Question: 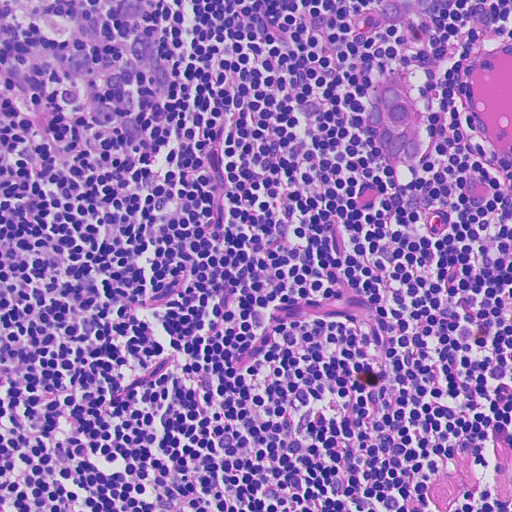
A 0.23-mm field of an H&E-stained sentinel lymph node from a breast-cancer patient (whole-slide image), shown at about 20×.
Roughly what share of this field is metastatic tumour?

Choices:
 (A) about 50% or more
 (B) about 10% to 20%
 (C) none: no tumour is outlined
 (D) about 5% or less
 (E) about 25% to 45%

Answer: (D) about 5% or less
Under 5% of the field is tumour.
Boundaries of two metastatic tumour regions, simplified and listed clockwise, largest first: region 1: (386, 79), (398, 79), (426, 114), (423, 136), (426, 150), (416, 165), (399, 162), (364, 136), (362, 110); region 2: (375, 0), (454, 0), (454, 4), (439, 13), (390, 21).